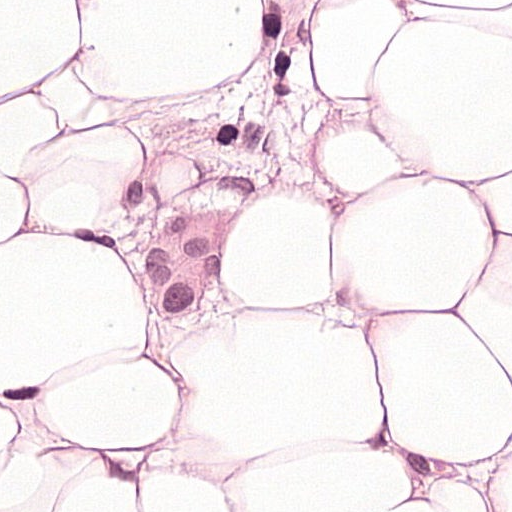
This is a crop of a whole-slide image: an H&E-stained breast-cancer sentinel lymph node section at roughly 40× magnification (the crop spans about 0.12 mm).
The outlined metastatic tumour's edge, as a closed clockwise path of 15 points: (173, 108), (270, 116), (276, 127), (276, 201), (225, 245), (225, 279), (255, 293), (255, 304), (221, 338), (177, 359), (147, 356), (121, 275), (70, 238), (88, 208), (129, 175).
About 10% of the image area is annotated as tumour.